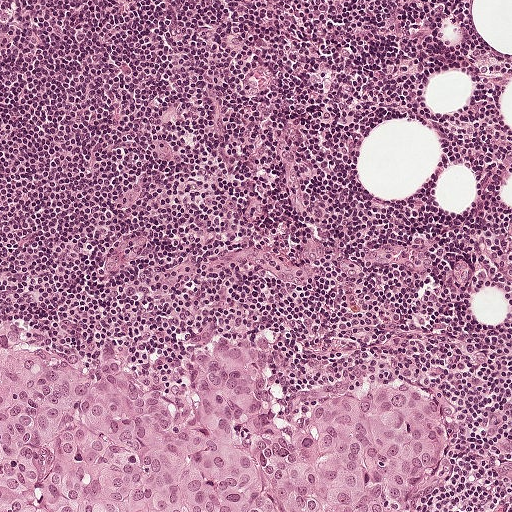
H&E-stained section of a sentinel lymph node (breast cancer), from a whole-slide image, viewed at about 10×: the field is about 0.5 mm across.
Tumour region outline (a closed clockwise path, crop pixels): (230, 329), (268, 342), (312, 399), (366, 363), (428, 372), (447, 416), (412, 511), (0, 511), (0, 344), (48, 337), (110, 349), (188, 390), (198, 344).
About 25% of the image area is annotated as tumour.